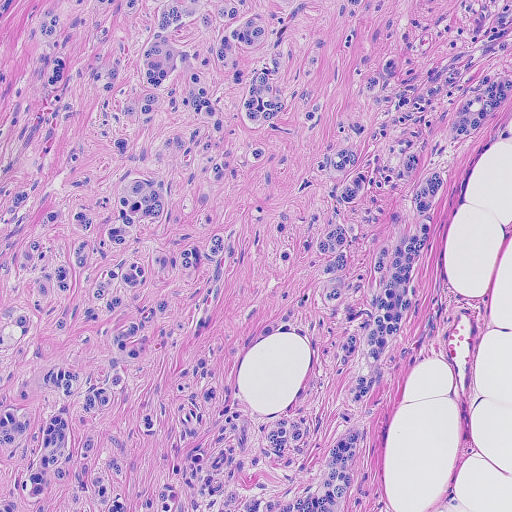
A 0.46-mm field of an H&E-stained sentinel lymph node from a breast-cancer patient (whole-slide image), shown at about 10×.
Metastatic tumour outline, simplified to 11 points and listed clockwise in crop pixels (x, y): (37, 0), (511, 0), (511, 93), (433, 212), (415, 274), (418, 307), (372, 402), (346, 511), (0, 511), (0, 60), (11, 68).
The annotated tumour makes up about 85% of the crop.